Lymph node section stained with H&E, from a whole-slide image of a breast-cancer sentinel node. Magnification about 10×, about 0.5 mm across the frame.
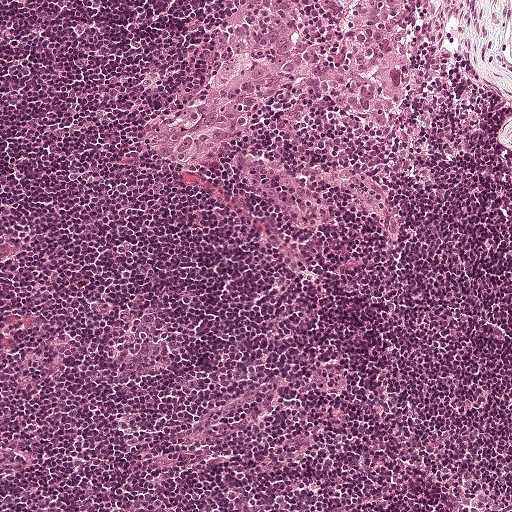
Question: Trace the edge of each tumour region in this crop, as (x, y) pixel points.
Answer: Metastatic tumour outline, simplified to 17 points and listed clockwise in crop pixels (x, y): (250, 0), (417, 0), (416, 56), (425, 81), (415, 107), (388, 123), (360, 124), (298, 79), (276, 94), (228, 154), (203, 169), (181, 167), (150, 150), (143, 132), (207, 83), (232, 48), (234, 24).
The annotated tumour makes up about 10% of the crop.